A 0.25-mm field of an H&E-stained sentinel lymph node from a breast-cancer patient (whole-slide image), shown at about 20×.
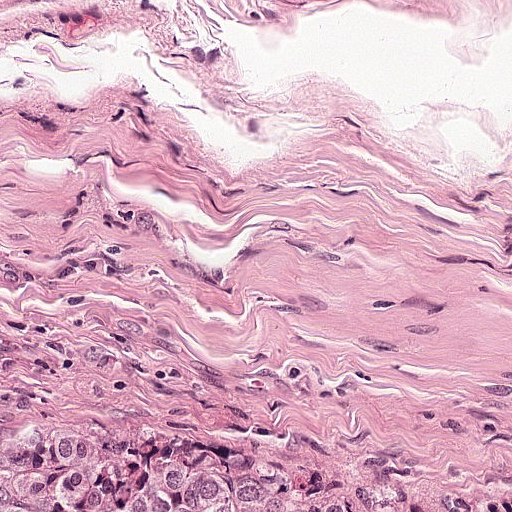
The outlined metastatic tumour's edge, as a closed clockwise path of 7 points: (0, 374), (79, 410), (118, 416), (148, 430), (188, 435), (444, 511), (0, 511).
About 10% of the image area is annotated as tumour.